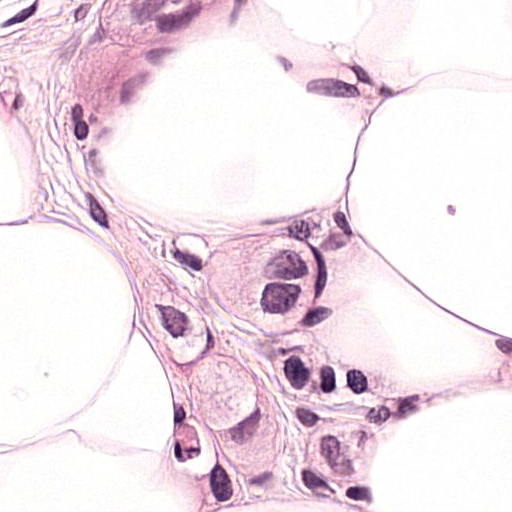
Lymph node section stained with H&E, from a whole-slide image of a breast-cancer sentinel node. Magnification about 40×, about 0.12 mm across the frame.
Metastatic tumour outline, simplified to 20 points and listed clockwise in crop pixels (x, y): (0, 0), (239, 0), (165, 43), (130, 80), (115, 106), (117, 161), (309, 190), (336, 209), (320, 295), (325, 348), (395, 382), (380, 440), (338, 506), (180, 506), (162, 385), (107, 269), (59, 245), (38, 209), (38, 182), (2, 145).
About 40% of this field is tumour.